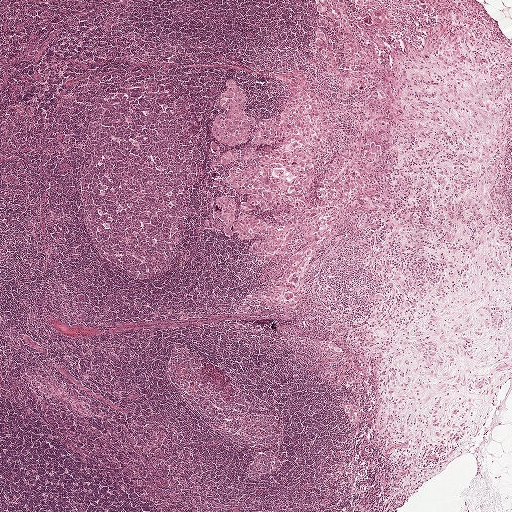
A 2.0-mm field of an H&E-stained sentinel lymph node from a breast-cancer patient (whole-slide image), shown at about 2.5×.
The outlined metastatic tumour's edge, as a closed clockwise path of 24 points: (313, 0), (385, 0), (397, 9), (406, 40), (400, 142), (370, 187), (345, 200), (299, 307), (264, 313), (244, 305), (259, 266), (241, 242), (203, 221), (215, 190), (208, 141), (221, 109), (217, 94), (232, 76), (251, 110), (273, 115), (288, 97), (291, 72), (330, 92), (315, 43).
About 15% of this field is tumour.